Question: 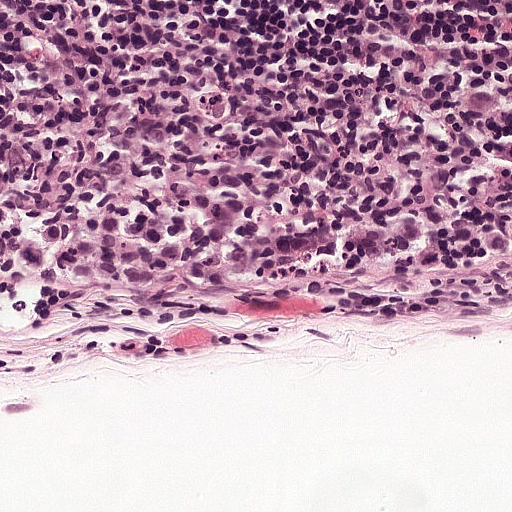
H&E-stained section of a sentinel lymph node (breast cancer), from a whole-slide image, viewed at about 20×: the field is about 0.25 mm across.
Roughly what share of this field is metastatic tumour?

Choices:
 (A) about 5% or less
 (B) about 10% to 20%
 (C) about 50% or more
 (D) none: no tumour is outlined
 (E) about 25% to 45%

Answer: (E) about 25% to 45%
About 40% of the field is tumour.
One metastatic tumour region; its boundary, reduced to 10 corners and listed clockwise: (117, 29), (282, 88), (315, 120), (386, 232), (388, 284), (339, 322), (236, 343), (0, 336), (0, 50), (56, 30).